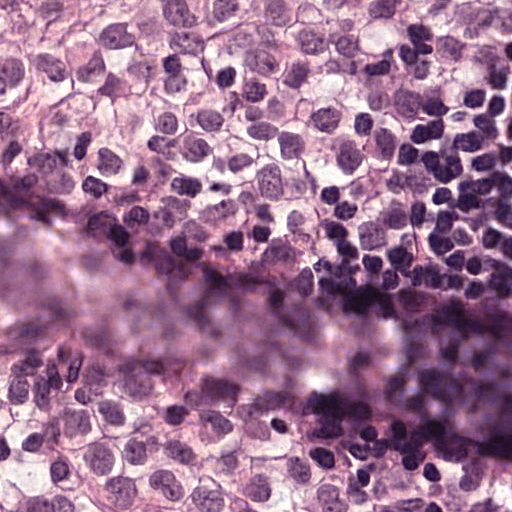
A 0.12-mm field of an H&E-stained sentinel lymph node from a breast-cancer patient (whole-slide image), shown at about 40×.
This field holds annotated metastatic tumour.
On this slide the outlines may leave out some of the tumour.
Outlines of two tumour regions, largest first (closed clockwise paths, crop pixels): region 1: (511, 0), (511, 76), (474, 150), (420, 195), (274, 271), (212, 269), (82, 202), (0, 186), (0, 18), (43, 2); region 2: (0, 447), (68, 461), (127, 467), (178, 481), (225, 485), (313, 511), (0, 511).
The annotated tumour makes up about 45% of the crop.